Question: 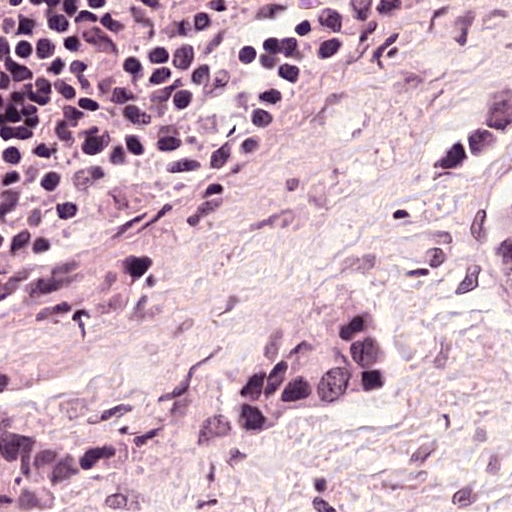
At roughly what magnification is this field shown?

Choices:
 (A) about 5×
 (B) about 40×
 (C) about 10×
 (D) about 20×
 (E) about 2.5×

Answer: (B) about 40×
Lymph node section stained with H&E, from a whole-slide image of a breast-cancer sentinel node. Magnification about 40×, about 0.12 mm across the frame.
Outlines of two tumour regions, largest first (closed clockwise paths, crop pixels): region 1: (364, 295), (392, 306), (404, 354), (400, 377), (368, 397), (313, 408), (272, 440), (243, 453), (205, 446), (196, 432), (203, 385), (229, 371), (248, 342), (274, 322); region 2: (511, 193), (511, 292), (507, 283), (503, 281), (502, 269), (498, 267), (498, 261), (494, 254), (494, 244), (492, 242), (492, 222), (505, 195).
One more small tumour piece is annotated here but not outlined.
The annotated tumour makes up about 10% of the crop.
Question: 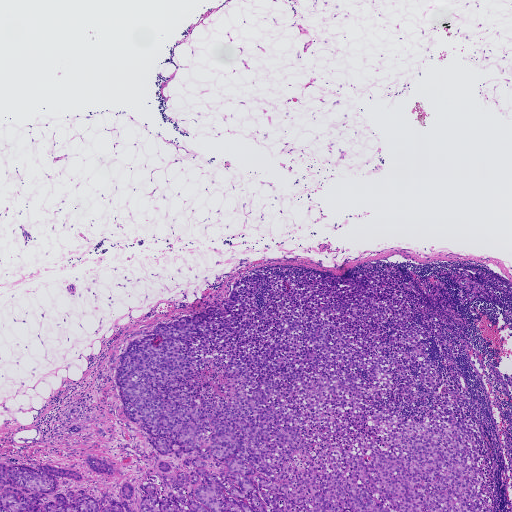
At roughly what magnification is this field shown?

Choices:
 (A) about 10×
 (B) about 40×
 (C) about 5×
 (D) about 2.5×
 (E) about 20×

Answer: (D) about 2.5×
This is a crop of a whole-slide image: an H&E-stained breast-cancer sentinel lymph node section at roughly 2.5× magnification (the crop spans about 1.9 mm).
Outlines of four tumour regions, largest first (closed clockwise paths, crop pixels): region 1: (387, 272), (443, 382), (419, 381), (414, 407), (399, 386), (372, 414), (421, 420), (462, 394), (493, 509), (140, 511), (160, 462), (167, 474), (190, 466), (126, 417), (110, 359), (247, 275), (264, 276), (260, 309), (274, 276); region 2: (0, 463), (37, 469), (52, 466), (81, 474), (79, 481), (55, 476), (57, 489), (42, 499), (47, 501), (53, 501), (55, 494), (79, 490), (101, 502), (112, 499), (121, 502), (122, 486), (125, 481), (130, 483), (134, 494), (126, 500), (134, 510), (0, 511); region 3: (88, 456), (97, 457), (113, 466), (115, 470), (114, 474), (109, 475), (92, 471), (86, 464), (85, 460); region 4: (383, 264), (390, 265), (396, 267), (401, 271), (404, 277), (401, 281), (397, 281), (394, 276), (393, 273), (385, 270), (381, 267).
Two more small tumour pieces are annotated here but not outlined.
About 30% of the image area is annotated as tumour.
Question: 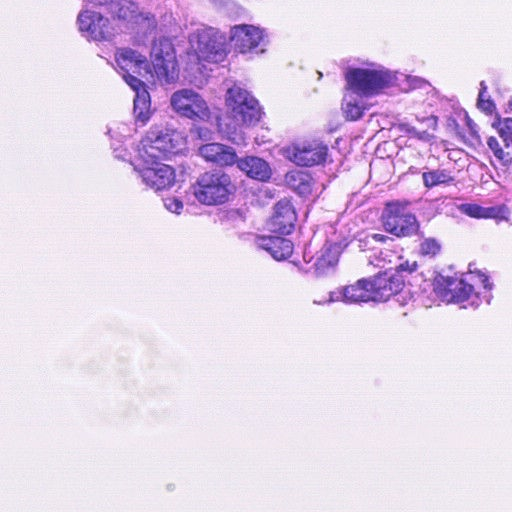
At roughly what magnification is this field shown?

Choices:
 (A) about 2.5×
 (B) about 5×
 (C) about 20×
 (D) about 40×
 (E) about 10×

Answer: (D) about 40×
H&E-stained section of a sentinel lymph node (breast cancer), from a whole-slide image, viewed at about 40×: the field is about 0.12 mm across.
One metastatic tumour region; its boundary, reduced to 16 corners and listed clockwise: (63, 0), (289, 0), (292, 118), (396, 60), (496, 65), (511, 78), (511, 215), (434, 233), (496, 271), (511, 302), (420, 335), (319, 302), (242, 238), (153, 192), (83, 125), (127, 106).
About 35% of the image area is annotated as tumour.
Question: 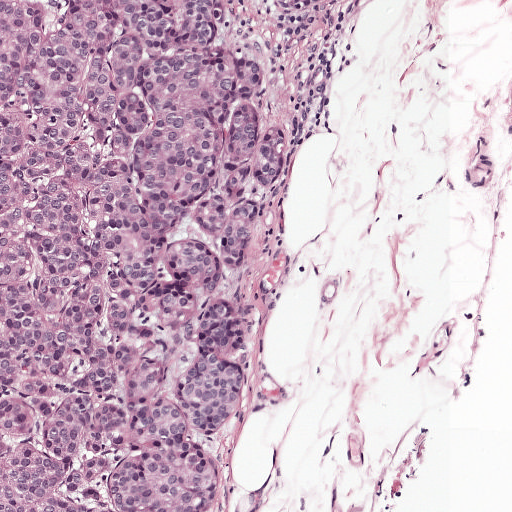
At roughly what magnification is this field shown?

Choices:
 (A) about 2.5×
 (B) about 20×
 (C) about 40×
 (D) about 10×
 (E) about 5×

Answer: (D) about 10×
A 0.5-mm field of an H&E-stained sentinel lymph node from a breast-cancer patient (whole-slide image), shown at about 10×.
Two metastatic tumour regions, each outlined as a closed clockwise path in crop pixels (x, y), largest first: region 1: (0, 0), (258, 0), (230, 7), (234, 42), (273, 84), (269, 113), (288, 133), (286, 174), (256, 255), (218, 276), (218, 294), (240, 315), (250, 379), (244, 407), (198, 435), (218, 465), (215, 511), (0, 511); region 2: (269, 0), (346, 0), (336, 26), (316, 45), (288, 45), (264, 30), (272, 2).
About 50% of the image area is annotated as tumour.